Question: 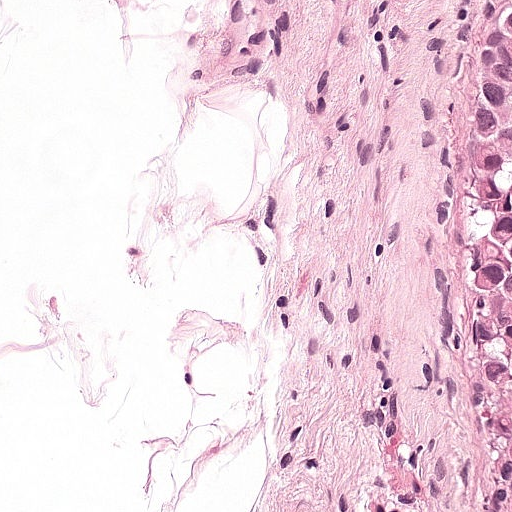
Lymph node section stained with H&E, from a whole-slide image of a breast-cancer sentinel node. Magnification about 20×, about 0.25 mm across the frame.
About how much of this crop is taken up by metastatic carcinoma?

Choices:
 (A) about 25% to 45%
 (B) about 50% or more
 (C) about 10% to 20%
 (D) none: no tumour is outlined
 (E) about 5% or less

Answer: (C) about 10% to 20%
About 20% of the field is tumour.
Tumour region outline (a closed clockwise path, crop pixels): (511, 0), (511, 511), (412, 511), (412, 1).